A 0.93-mm field of an H&E-stained sentinel lymph node from a breast-cancer patient (whole-slide image), shown at about 5×.
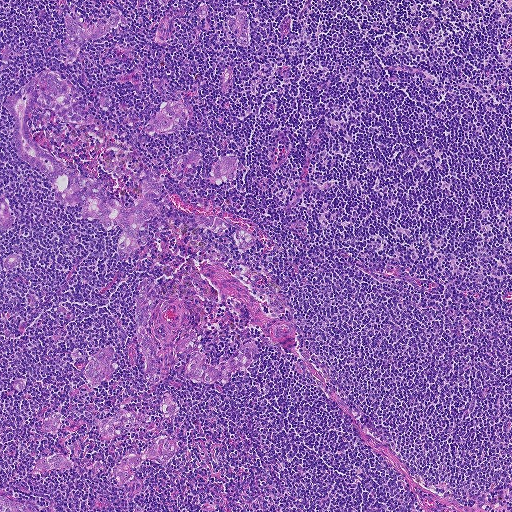
The eight largest tumour regions' boundaries, simplified and listed clockwise, largest first: region 1: (40, 71), (48, 71), (63, 76), (86, 117), (69, 122), (35, 101), (26, 121), (37, 145), (77, 175), (100, 181), (122, 205), (137, 201), (141, 185), (154, 179), (180, 211), (219, 218), (236, 235), (240, 230), (254, 236), (254, 244), (239, 253), (229, 231), (216, 234), (160, 214), (148, 224), (143, 248), (122, 260), (122, 228), (114, 224), (108, 233), (100, 220), (86, 219), (81, 205), (60, 204), (37, 168), (15, 152), (14, 120), (5, 106); region 2: (145, 277), (153, 285), (158, 287), (147, 326), (148, 332), (154, 336), (170, 341), (187, 337), (190, 332), (195, 334), (192, 346), (201, 352), (206, 362), (211, 365), (228, 360), (244, 344), (250, 343), (255, 346), (257, 351), (255, 357), (221, 380), (204, 383), (193, 380), (189, 376), (187, 353), (172, 345), (160, 344), (157, 350), (159, 355), (164, 358), (162, 376), (159, 381), (148, 381), (144, 377), (143, 354), (134, 320), (137, 292); region 3: (64, 13), (83, 20), (84, 27), (111, 15), (119, 14), (119, 22), (115, 27), (84, 44), (77, 57), (72, 60), (65, 58), (62, 44), (68, 31); region 4: (163, 435), (175, 442), (175, 450), (173, 456), (167, 460), (160, 463), (154, 459), (146, 459), (140, 462), (136, 468), (132, 482), (118, 485), (114, 480), (112, 473), (114, 466), (118, 461), (141, 454); region 5: (168, 99), (176, 100), (184, 104), (187, 112), (186, 120), (180, 127), (165, 133), (149, 132), (145, 124), (154, 118), (159, 110), (160, 102); region 6: (119, 408), (140, 414), (147, 414), (152, 418), (147, 422), (133, 422), (120, 428), (117, 435), (111, 438), (97, 435), (99, 421), (107, 418); region 7: (108, 346), (113, 348), (112, 359), (113, 370), (101, 382), (95, 383), (90, 382), (87, 377), (84, 372), (88, 360), (96, 352); region 8: (237, 156), (237, 165), (230, 181), (213, 182), (213, 166), (219, 160), (226, 157).
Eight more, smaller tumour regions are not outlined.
About 10% of this field is tumour.